H&E-stained section of a sentinel lymph node (breast cancer), from a whole-slide image, viewed at about 10×: the field is about 0.5 mm across.
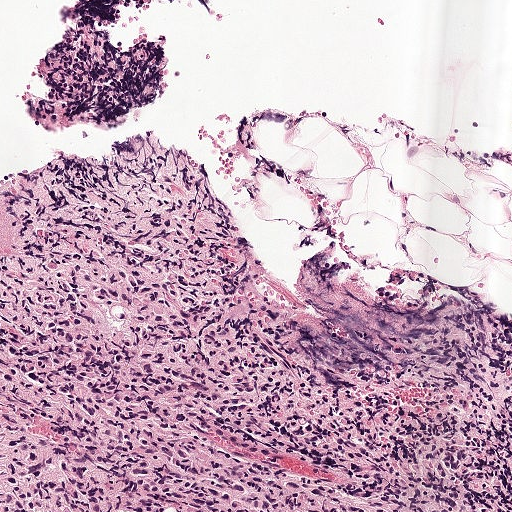
This field holds annotated metastatic tumour.
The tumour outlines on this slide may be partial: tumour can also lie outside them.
Metastatic tumour outline, simplified to 6 points and listed clockwise in crop pixels (x, y): (160, 152), (224, 234), (278, 339), (489, 511), (0, 511), (0, 201).
About 40% of the image area is annotated as tumour.